Lymph node section stained with H&E, from a whole-slide image of a breast-cancer sentinel node. Magnification about 10×, about 0.46 mm across the frame.
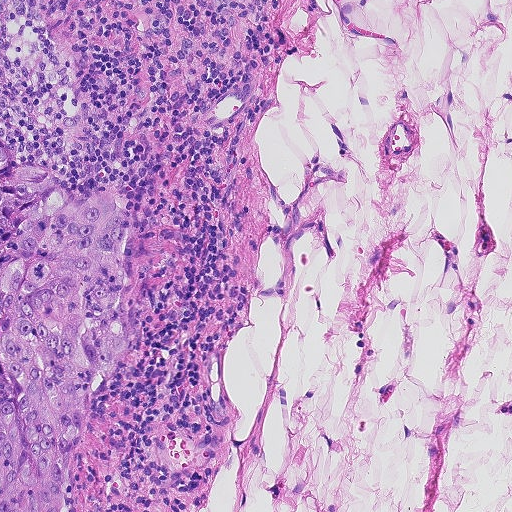
Metastatic tumour outline, simplified to 13 points and listed clockwise in crop pixels (x, y): (0, 140), (44, 168), (66, 196), (81, 202), (96, 194), (114, 198), (126, 210), (126, 294), (141, 341), (98, 397), (74, 451), (70, 511), (0, 511).
About 15% of this field is tumour.